Lymph node section stained with H&E, from a whole-slide image of a breast-cancer sentinel node. Magnification about 5×, about 0.93 mm across the frame.
Image:
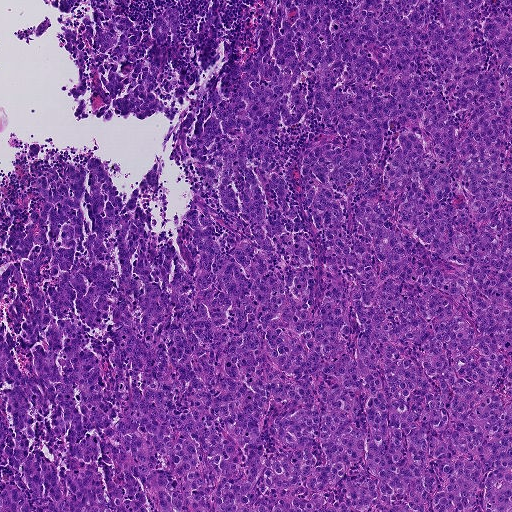
Question:
Where is the metastatic tumour in this field?
Answer:
Outlines of two tumour regions, largest first (closed clockwise paths, crop pixels): region 1: (127, 0), (181, 39), (214, 0), (248, 56), (266, 0), (511, 0), (511, 511), (0, 511), (27, 148), (90, 194), (111, 161), (124, 204), (161, 156), (165, 221), (142, 208), (182, 256), (181, 117), (224, 54), (171, 123), (78, 120), (102, 98), (87, 59), (70, 97), (61, 26); region 2: (50, 0), (80, 0), (72, 11), (64, 11), (58, 10), (51, 5).
The annotated tumour makes up about 90% of the crop.